Question: 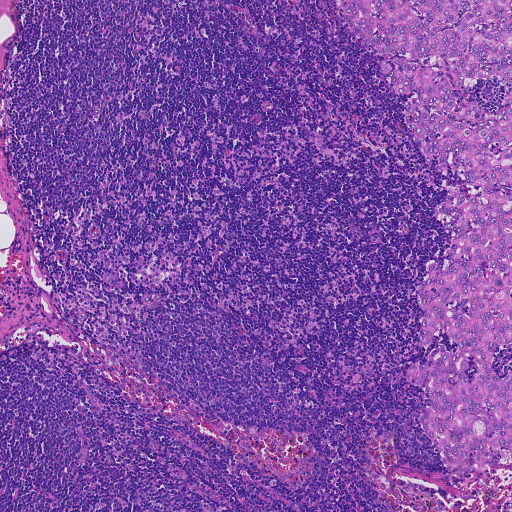
At roughly what magnification is this field shown?

Choices:
 (A) about 20×
 (B) about 40×
 (C) about 2.5×
 (D) about 5×
 (E) about 10×

Answer: (D) about 5×
This is a crop of a whole-slide image: an H&E-stained breast-cancer sentinel lymph node section at roughly 5× magnification (the crop spans about 0.93 mm).
Outlines of two tumour regions, largest first (closed clockwise paths, crop pixels): region 1: (511, 0), (511, 465), (446, 470), (420, 424), (424, 393), (390, 379), (436, 346), (455, 351), (443, 329), (419, 342), (416, 290), (454, 241), (442, 202), (456, 187), (472, 190), (425, 161), (403, 115), (415, 95), (387, 87), (386, 54), (336, 4); region 2: (511, 493), (511, 511), (504, 511), (504, 508), (508, 504), (510, 499), (510, 494).
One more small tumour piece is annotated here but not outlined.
About 15% of this field is tumour.